H&E-stained section of a sentinel lymph node (breast cancer), from a whole-slide image, viewed at about 2.5×: the field is about 1.9 mm across.
Image:
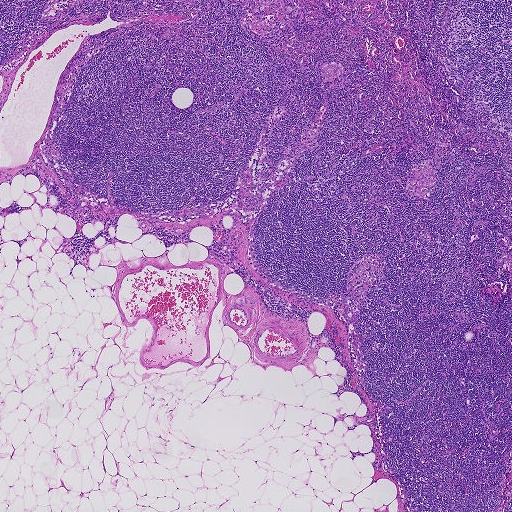
Question:
Is there metastatic carcinoma in this field?
Answer:
No. No metastatic tumour is outlined in this field.